This is a crop of a whole-slide image: an H&E-stained breast-cancer sentinel lymph node section at roughly 10× magnification (the crop spans about 0.5 mm).
Image:
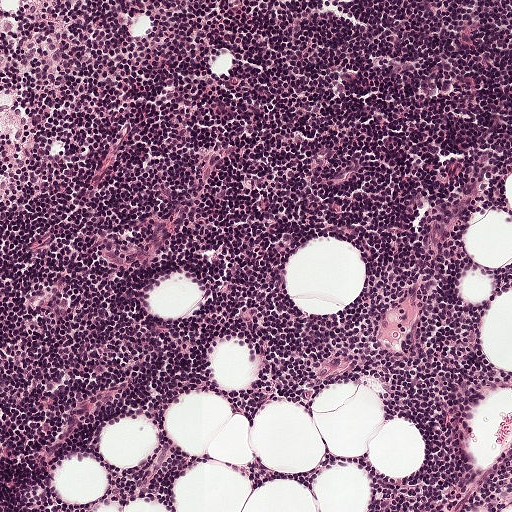
Question:
Is there metastatic carcinoma in this field?
Answer:
No, this field holds no outlined metastasis.